Image:
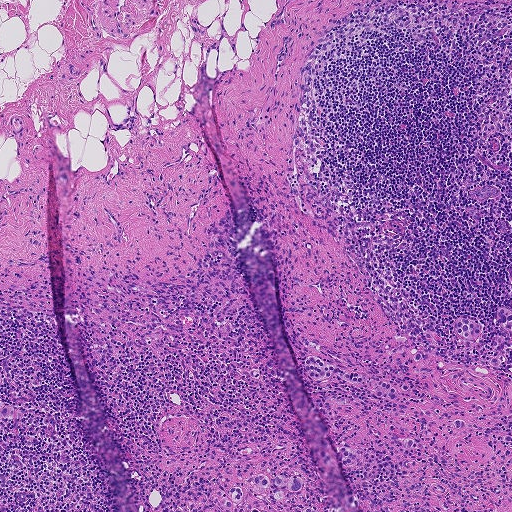
Lymph node section stained with H&E, from a whole-slide image of a breast-cancer sentinel node. Magnification about 5×, about 0.93 mm across the frame.
Question:
Is there metastatic carcinoma in this field?
Answer:
Yes.
Six metastatic tumour regions, each outlined as a closed clockwise path in crop pixels (x, y), largest first: region 1: (309, 355), (316, 356), (340, 370), (353, 372), (371, 380), (385, 381), (396, 388), (404, 383), (408, 385), (408, 390), (404, 392), (400, 389), (397, 390), (399, 396), (396, 402), (389, 402), (377, 396), (368, 385), (354, 385), (336, 376), (316, 380), (304, 373), (304, 359); region 2: (261, 473), (273, 478), (281, 474), (287, 477), (293, 474), (299, 475), (303, 480), (302, 486), (298, 491), (291, 492), (285, 489), (288, 497), (284, 502), (272, 503), (253, 496), (246, 482), (249, 477); region 3: (503, 306), (510, 308), (511, 311), (511, 344), (503, 347), (506, 360), (502, 366), (495, 367), (489, 365), (490, 358), (497, 358), (492, 346), (493, 339), (497, 334), (510, 337), (498, 326), (496, 320), (497, 309); region 4: (461, 316), (481, 324), (483, 330), (481, 336), (475, 339), (462, 337), (456, 333), (452, 325), (455, 319); region 5: (238, 486), (243, 489), (243, 496), (239, 501), (232, 502), (234, 507), (228, 508), (222, 506), (216, 495), (219, 489), (224, 492), (228, 497), (227, 491), (232, 487); region 6: (341, 445), (353, 448), (357, 453), (357, 460), (354, 465), (346, 465), (340, 464), (336, 458), (336, 452).
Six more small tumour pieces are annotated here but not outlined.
Under 5% of the image area is annotated as tumour.